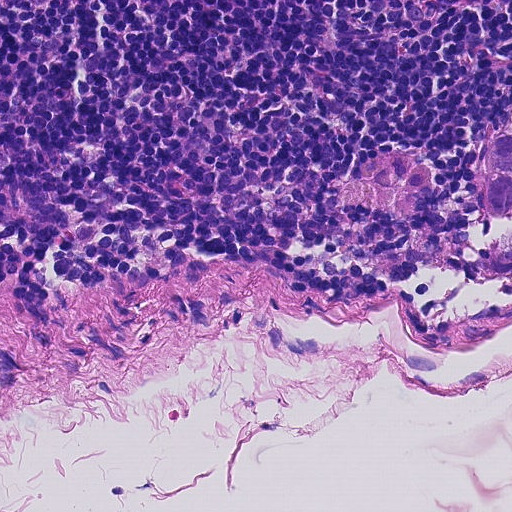
Lymph node section stained with H&E, from a whole-slide image of a breast-cancer sentinel node. Magnification about 20×, about 0.23 mm across the frame.
Two metastatic tumour regions, each outlined as a closed clockwise path in crop pixels (x, y), largest first: region 1: (511, 119), (511, 272), (476, 271), (473, 252), (486, 219), (456, 204), (479, 208), (479, 172), (491, 138); region 2: (388, 152), (423, 154), (438, 185), (438, 201), (450, 203), (418, 212), (348, 201), (356, 167).
About 5% of this field is tumour.